Question: 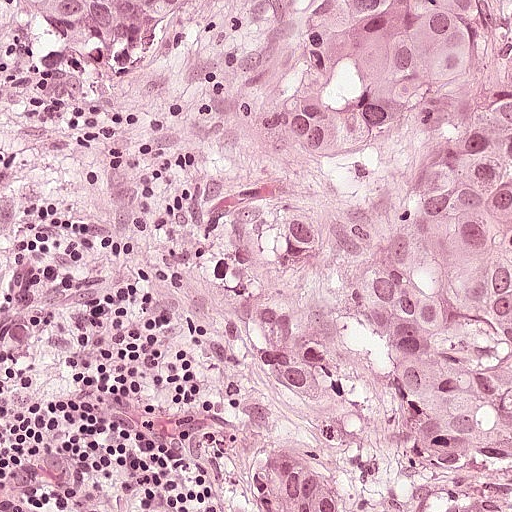
H&E-stained section of a sentinel lymph node (breast cancer), from a whole-slide image, viewed at about 20×: the field is about 0.25 mm across.
Roughly what share of this field is metastatic tumour?

Choices:
 (A) about 50% or more
 (B) about 10% to 20%
 (C) about 5% or less
 (D) none: no tumour is outlined
 (E) about 25% to 45%

Answer: (A) about 50% or more
About 50% of the field is tumour.
Two metastatic tumour regions, each outlined as a closed clockwise path in crop pixels (x, y), largest first: region 1: (495, 0), (511, 35), (511, 448), (500, 446), (488, 468), (510, 491), (511, 511), (412, 510), (424, 442), (378, 376), (374, 330), (347, 305), (358, 414), (336, 506), (238, 511), (241, 436), (282, 402), (274, 380), (214, 330), (192, 274), (227, 166), (277, 124), (266, 90), (292, 5); region 2: (0, 0), (177, 0), (160, 24), (94, 76), (50, 82), (41, 87), (32, 84), (26, 36), (13, 14), (0, 7).